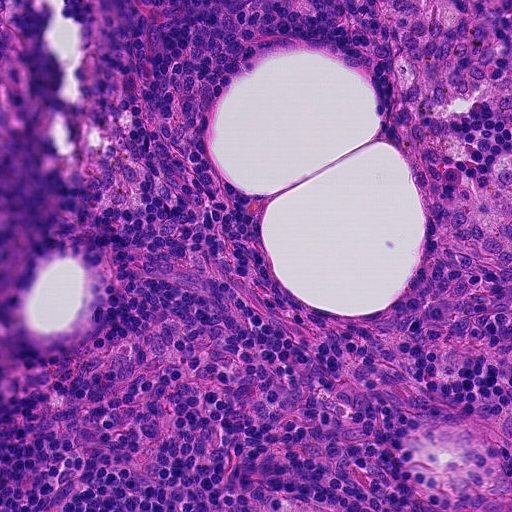
Lymph node section stained with H&E, from a whole-slide image of a breast-cancer sentinel node. Magnification about 20×, about 0.23 mm across the frame.